H&E-stained section of a sentinel lymph node (breast cancer), from a whole-slide image, viewed at about 2.5×: the field is about 2.0 mm across.
Image:
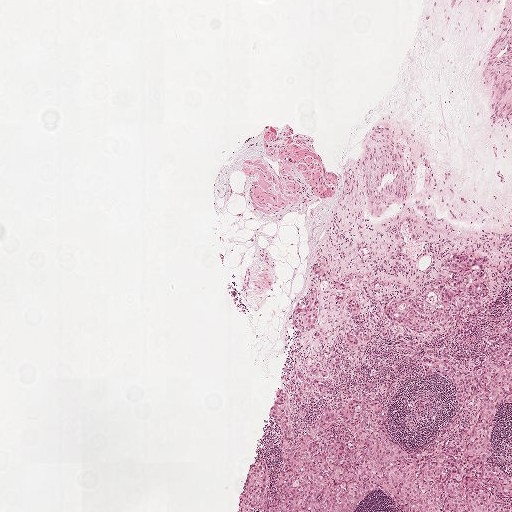
Question:
Is there metastatic carcinoma in this field?
Answer:
Yes.
Eight metastatic tumour regions, each outlined as a closed clockwise path in crop pixels (x, y), largest first: region 1: (511, 310), (511, 401), (497, 402), (489, 463), (511, 473), (511, 511), (395, 511), (399, 502), (381, 486), (370, 488), (355, 511), (237, 508), (241, 480), (256, 457), (266, 459), (271, 493), (274, 489), (282, 459), (282, 430), (269, 411), (276, 388), (282, 386), (288, 397), (293, 437), (300, 425), (347, 394), (397, 385), (388, 431), (405, 449), (424, 450), (445, 428), (456, 402), (455, 386), (428, 376), (423, 356), (427, 352), (470, 368), (491, 347), (493, 321); region 2: (468, 251), (477, 256), (487, 267), (489, 294), (484, 306), (467, 312), (462, 310), (447, 328), (436, 332), (401, 325), (389, 327), (381, 307), (394, 292), (411, 294), (426, 312), (441, 305), (442, 295), (433, 288), (436, 281), (460, 293), (451, 270), (442, 260), (456, 252); region 3: (311, 285), (314, 286), (321, 307), (311, 326), (308, 329), (300, 329), (293, 324), (293, 314), (295, 308), (308, 303), (310, 296), (309, 289); region 4: (296, 368), (300, 368), (303, 375), (306, 379), (310, 382), (310, 384), (310, 388), (307, 387), (306, 385), (303, 384), (303, 389), (304, 393), (302, 396), (302, 398), (300, 399), (301, 400), (300, 400), (295, 398), (294, 395), (295, 392), (297, 388), (297, 385), (298, 382), (297, 379), (299, 380), (301, 379), (299, 375), (296, 372); region 5: (355, 296), (359, 299), (361, 307), (358, 313), (351, 313), (345, 308), (349, 298); region 6: (311, 262), (317, 262), (325, 267), (326, 270), (326, 276), (323, 277), (318, 277), (310, 271), (308, 267); region 7: (317, 359), (321, 359), (321, 365), (327, 369), (327, 372), (326, 374), (321, 375), (314, 373), (310, 370); region 8: (313, 376), (314, 376), (318, 378), (319, 380), (323, 383), (325, 387), (325, 395), (322, 395), (319, 392), (317, 385), (312, 379).
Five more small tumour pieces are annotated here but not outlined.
About 15% of the image area is annotated as tumour.